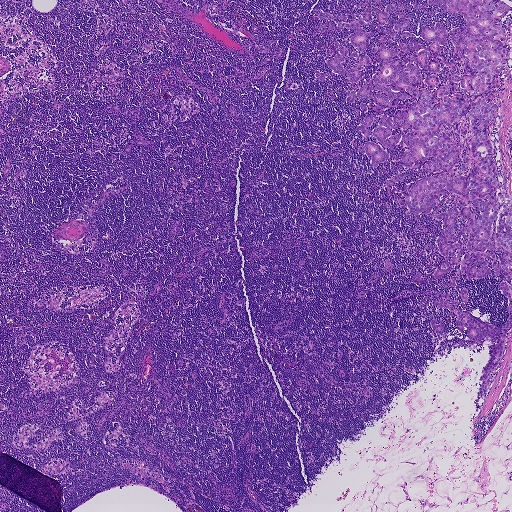
This is a crop of a whole-slide image: an H&E-stained breast-cancer sentinel lymph node section at roughly 2.5× magnification (the crop spans about 1.9 mm).
Metastatic tumour outline, simplified to 40 points and listed clockwise in crop pixels (x, y): (511, 0), (486, 128), (511, 199), (511, 325), (482, 392), (490, 341), (433, 303), (464, 308), (465, 287), (502, 325), (503, 276), (409, 281), (439, 267), (432, 217), (458, 197), (408, 209), (406, 186), (447, 170), (423, 170), (436, 155), (388, 191), (403, 139), (370, 165), (358, 146), (384, 148), (382, 113), (367, 137), (370, 100), (346, 103), (380, 40), (348, 83), (326, 59), (355, 30), (313, 11), (400, 2), (400, 41), (429, 50), (422, 26), (466, 24), (427, 3).
About 15% of the image area is annotated as tumour.